H&E-stained section of a sentinel lymph node (breast cancer), from a whole-slide image, viewed at about 10×: the field is about 0.46 mm across.
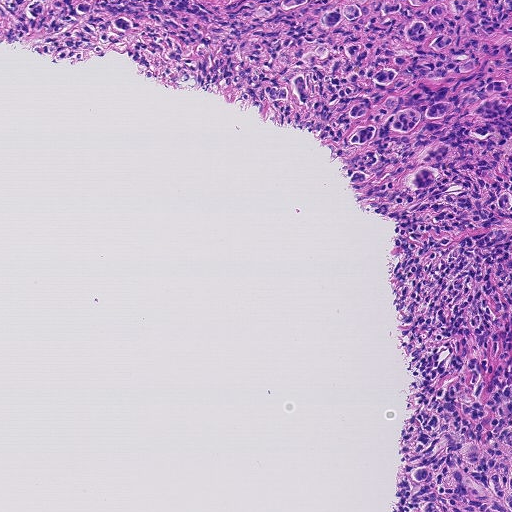
Metastatic tumour outline, simplified to 14 points and listed clockwise in crop pixels (x, y): (0, 0), (511, 0), (511, 511), (390, 511), (410, 376), (386, 263), (395, 221), (360, 213), (318, 138), (223, 97), (153, 82), (118, 54), (58, 64), (0, 45).
Tumour covers about 40% of the frame.